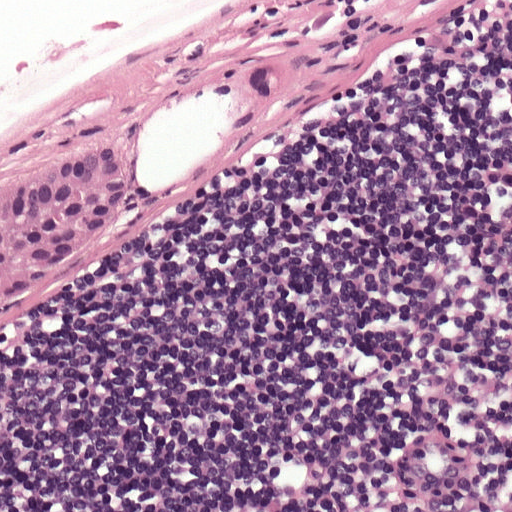
Lymph node section stained with H&E, from a whole-slide image of a breast-cancer sentinel node. Magnification about 20×, about 0.25 mm across the frame.
Question: Show where the tumour is in this image.
Answer: Tumour region outline (a closed clockwise path, crop pixels): (108, 141), (125, 154), (120, 216), (0, 310), (0, 177), (47, 147).
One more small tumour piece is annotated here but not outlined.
The annotated tumour makes up about 5% of the crop.